Question: 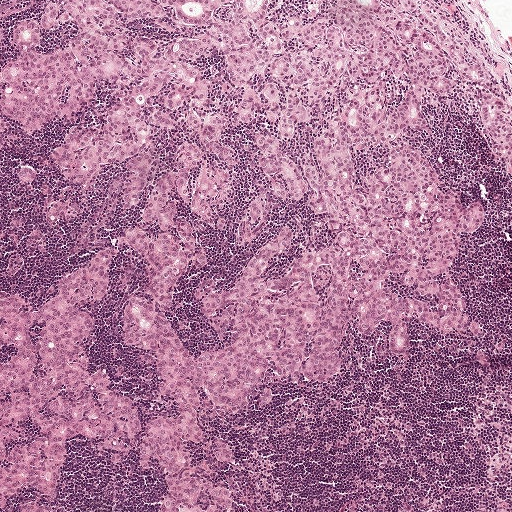
This is a crop of a whole-slide image: an H&E-stained breast-cancer sentinel lymph node section at roughly 5× magnification (the crop spans about 1 mm).
Estimate the proportion of this field that is metastatic tumour.

Choices:
 (A) about 10% to 20%
 (B) about 5% or less
 (C) about 50% or more
 (D) none: no tumour is outlined
 (E) about 25% to 45%

Answer: (C) about 50% or more
About 60% of the field is tumour.
Outlines of four tumour regions, largest first (closed clockwise paths, crop pixels): region 1: (52, 0), (436, 0), (511, 83), (511, 173), (468, 83), (411, 137), (483, 207), (445, 272), (486, 338), (420, 320), (401, 356), (381, 321), (273, 376), (213, 424), (233, 460), (185, 456), (230, 511), (157, 511), (160, 468), (73, 440), (54, 511), (0, 511), (0, 298), (123, 244), (92, 367), (180, 418), (116, 320), (186, 136), (168, 138), (126, 209), (125, 165), (47, 157), (118, 84), (0, 149), (12, 23), (77, 32); region 2: (62, 199), (74, 204), (80, 211), (71, 220), (61, 225), (55, 225), (46, 223), (44, 219), (45, 209), (53, 201); region 3: (6, 0), (33, 1), (31, 8), (24, 12), (11, 16), (0, 16), (0, 4); region 4: (20, 166), (26, 166), (36, 172), (36, 177), (35, 182), (30, 184), (26, 184), (20, 182), (15, 174).
Region 1 encloses a non-tumour hole of about 10% of its area.